Image:
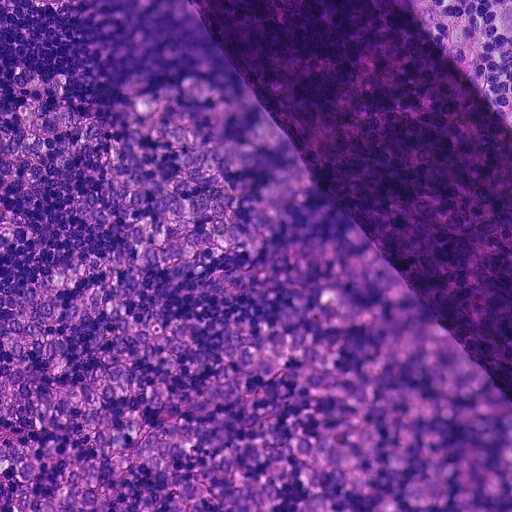
Lymph node section stained with H&E, from a whole-slide image of a breast-cancer sentinel node. Magnification about 20×, about 0.23 mm across the frame.
Question:
Is any metastatic breast cancer visible in this crop?
Answer:
Yes.
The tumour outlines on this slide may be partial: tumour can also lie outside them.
Outlines of two tumour regions, largest first (closed clockwise paths, crop pixels): region 1: (0, 0), (192, 0), (300, 157), (511, 399), (511, 511), (0, 511); region 2: (403, 0), (511, 0), (511, 134), (428, 35).
About 75% of the image area is annotated as tumour.